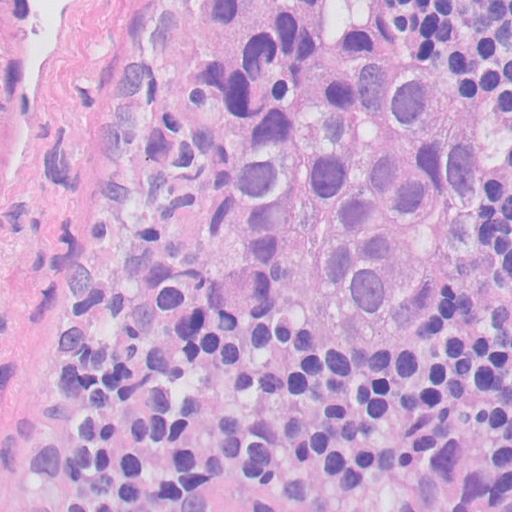
Lymph node section stained with H&E, from a whole-slide image of a breast-cancer sentinel node. Magnification about 40×, about 0.13 mm across the frame.
Boundaries of two metastatic tumour regions, simplified and listed clockwise, largest first: region 1: (146, 0), (399, 0), (489, 63), (497, 179), (485, 230), (416, 324), (371, 356), (317, 358), (268, 333), (222, 303), (183, 246), (183, 188), (127, 91), (123, 37); region 2: (511, 473), (511, 511), (484, 511), (502, 482).
The annotated tumour makes up about 40% of the crop.